Question: 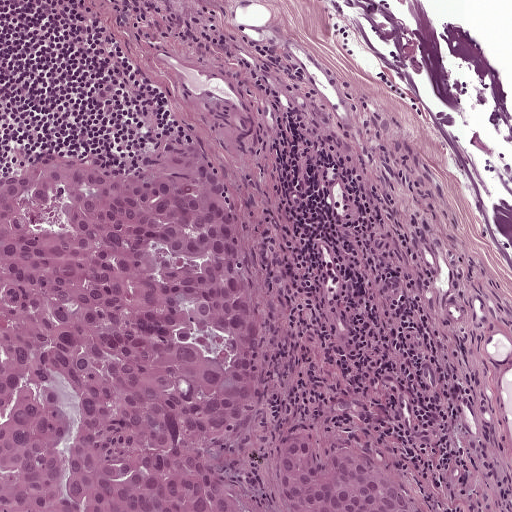
H&E-stained section of a sentinel lymph node (breast cancer), from a whole-slide image, viewed at about 10×: the field is about 0.5 mm across.
About how much of this crop is taken up by metastatic carcinoma?

Choices:
 (A) about 25% to 45%
 (B) none: no tumour is outlined
 (C) about 10% to 20%
 (D) about 50% or more
 (E) about 5% or less

Answer: (A) about 25% to 45%
About 40% of the field is tumour.
The outlined metastatic tumour's edge, as a closed clockwise path of 14 points: (154, 146), (219, 156), (270, 244), (281, 296), (270, 363), (282, 397), (311, 416), (381, 424), (408, 446), (427, 511), (0, 511), (0, 171), (58, 151), (88, 169).